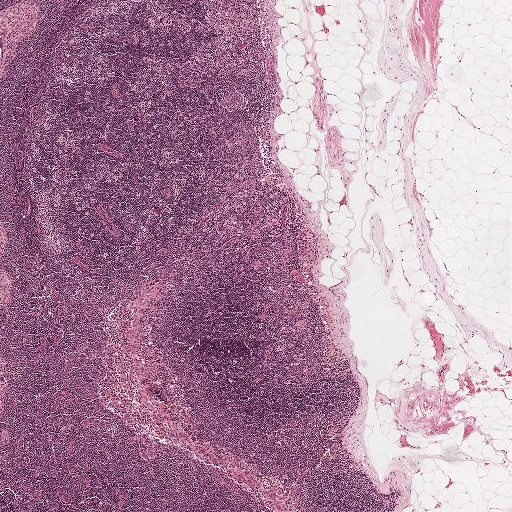
A 2.0-mm field of an H&E-stained sentinel lymph node from a breast-cancer patient (whole-slide image), shown at about 2.5×.
Tumour region outline (a closed clockwise path, crop pixels): (299, 243), (310, 245), (315, 254), (315, 260), (312, 265), (302, 264), (298, 259), (300, 254).
Under 5% of the image area is annotated as tumour.